Image:
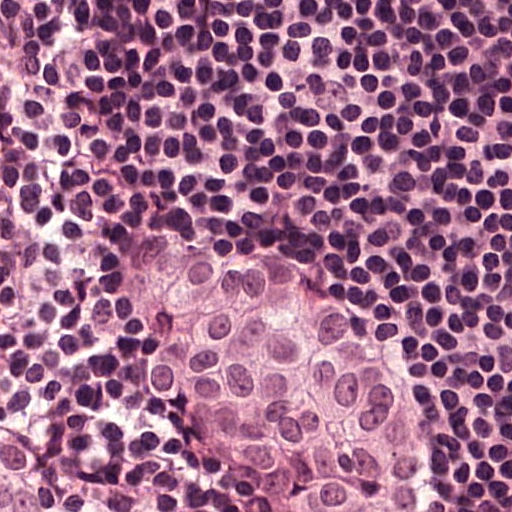
A 0.12-mm field of an H&E-stained sentinel lymph node from a breast-cancer patient (whole-slide image), shown at about 40×.
Question:
Describe where the metastatic carcinoma lies in this crop.
Answer:
Three metastatic tumour regions, each outlined as a closed clockwise path in crop pixels (x, y), largest first: region 1: (176, 222), (271, 238), (297, 278), (392, 333), (429, 415), (433, 511), (255, 511), (200, 441), (158, 415), (131, 338), (131, 304), (150, 241); region 2: (0, 436), (45, 467), (66, 491), (68, 499), (74, 501), (77, 511), (0, 511); region 3: (0, 0), (10, 0), (15, 60), (21, 65), (23, 84), (25, 84), (25, 136), (23, 136), (18, 149), (15, 149), (15, 157), (10, 160), (0, 201).
About 25% of this field is tumour.